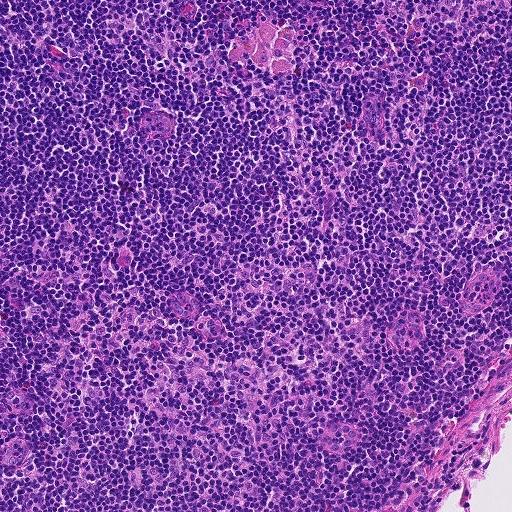
This is a crop of a whole-slide image: an H&E-stained breast-cancer sentinel lymph node section at roughly 10× magnification (the crop spans about 0.46 mm).
Question: Is any metastatic breast cancer visible in this crop?
Answer: No: no metastatic tumour is outlined anywhere in this field.